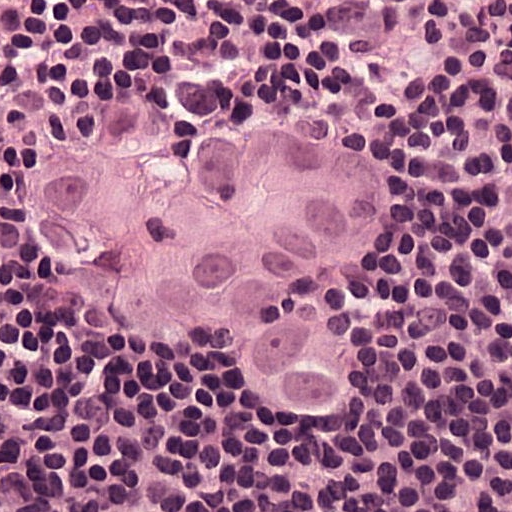
H&E-stained section of a sentinel lymph node (breast cancer), from a whole-slide image, viewed at about 40×: the field is about 0.12 mm across.
This field holds annotated metastatic tumour.
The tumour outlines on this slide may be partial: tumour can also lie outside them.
The outlined metastatic tumour's edge, as a closed clockwise path of 14 points: (323, 113), (384, 144), (404, 176), (397, 251), (344, 288), (351, 401), (316, 424), (267, 414), (201, 353), (101, 319), (28, 251), (29, 181), (47, 166), (113, 135).
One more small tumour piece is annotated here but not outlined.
About 30% of the image area is annotated as tumour.